Image:
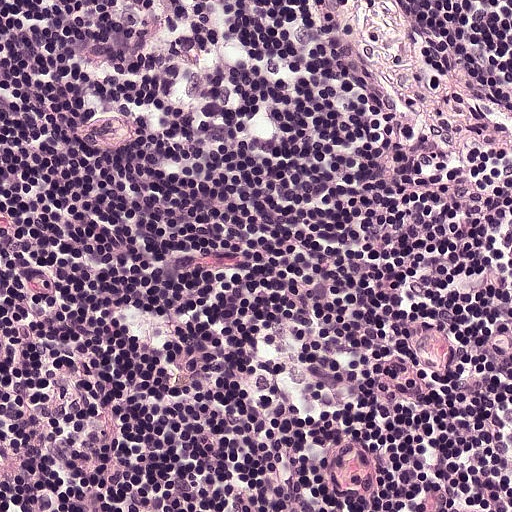
This is a crop of a whole-slide image: an H&E-stained breast-cancer sentinel lymph node section at roughly 20× magnification (the crop spans about 0.25 mm).
Question:
Does this lymph node field contain metastatic tumour?
Answer:
No: no metastatic tumour is outlined anywhere in this field.